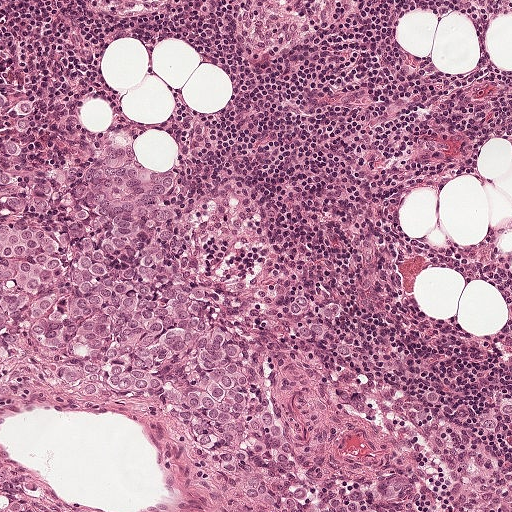
This is a crop of a whole-slide image: an H&E-stained breast-cancer sentinel lymph node section at roughly 10× magnification (the crop spans about 0.5 mm).
Two metastatic tumour regions, each outlined as a closed clockwise path in crop pixels (x, y), largest first: region 1: (0, 91), (30, 108), (14, 158), (47, 189), (40, 234), (66, 232), (78, 175), (106, 145), (134, 152), (171, 184), (204, 313), (251, 347), (302, 473), (406, 478), (428, 511), (242, 511), (234, 476), (204, 461), (169, 411), (94, 401), (27, 362), (0, 390); region 2: (0, 458), (26, 480), (52, 506), (63, 511), (0, 511).
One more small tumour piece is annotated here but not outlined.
The annotated tumour makes up about 25% of the crop.